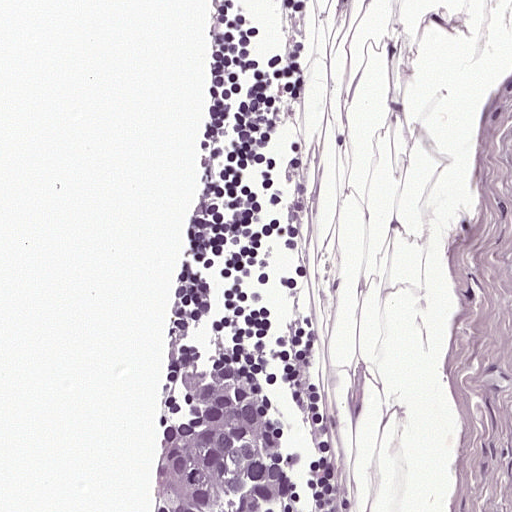
H&E-stained section of a sentinel lymph node (breast cancer), from a whole-slide image, viewed at about 20×: the field is about 0.25 mm across.
Tumour region outline (a closed clockwise path, crop pixels): (215, 353), (257, 374), (282, 423), (292, 511), (149, 511), (148, 440), (186, 418), (180, 376).
About 5% of the image area is annotated as tumour.